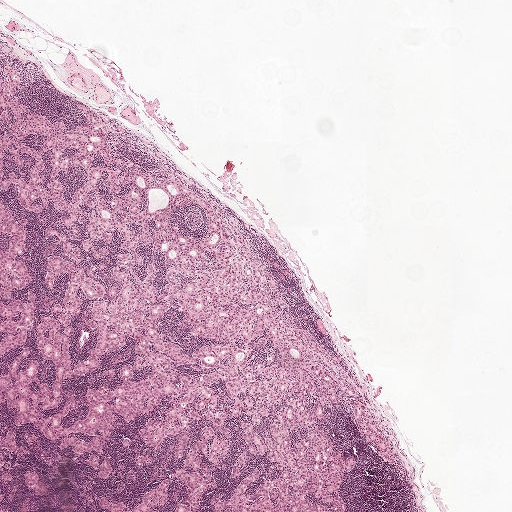
Lymph node section stained with H&E, from a whole-slide image of a breast-cancer sentinel node. Magnification about 2.5×, about 2.0 mm across the frame.
Seven metastatic tumour regions, each outlined as a closed clockwise path in crop pixels (x, y), largest first: region 1: (7, 65), (22, 105), (114, 119), (234, 224), (396, 460), (344, 396), (318, 424), (347, 511), (215, 511), (281, 476), (246, 452), (231, 476), (241, 423), (265, 442), (280, 403), (224, 421), (216, 488), (172, 511), (206, 422), (176, 460), (137, 433), (172, 397), (101, 454), (0, 403), (27, 346), (52, 385), (38, 300), (71, 275), (43, 259), (74, 264), (42, 231), (68, 213), (0, 188); region 2: (0, 201), (24, 231), (26, 246), (16, 260), (23, 259), (30, 270), (30, 282), (22, 289), (14, 289), (10, 295), (24, 302), (25, 291), (29, 290), (35, 297), (35, 315), (25, 341), (0, 356), (0, 338), (7, 334), (0, 333), (0, 324), (5, 322), (0, 315); region 3: (168, 476), (173, 476), (175, 480), (175, 484), (165, 503), (156, 510), (157, 511), (111, 511), (100, 509), (98, 500), (104, 498), (113, 504), (121, 503), (125, 504), (131, 510), (135, 505), (139, 504), (141, 496), (144, 492), (162, 484); region 4: (31, 471), (35, 474), (37, 481), (47, 487), (47, 494), (42, 496), (26, 486), (23, 479), (24, 473); region 5: (95, 455), (99, 458), (99, 466), (104, 460), (108, 461), (109, 468), (108, 474), (105, 477), (101, 477), (98, 475), (98, 469), (89, 466), (88, 458), (89, 456); region 6: (6, 432), (11, 433), (13, 437), (15, 448), (0, 456), (0, 437), (4, 436); region 7: (144, 454), (150, 457), (153, 460), (148, 465), (143, 467), (140, 467), (136, 467), (135, 464), (136, 460), (139, 456).
Region 1 encloses 17 non-tumour holes totalling about 15% of its area.
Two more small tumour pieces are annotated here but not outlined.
About 30% of the image area is annotated as tumour.